Image:
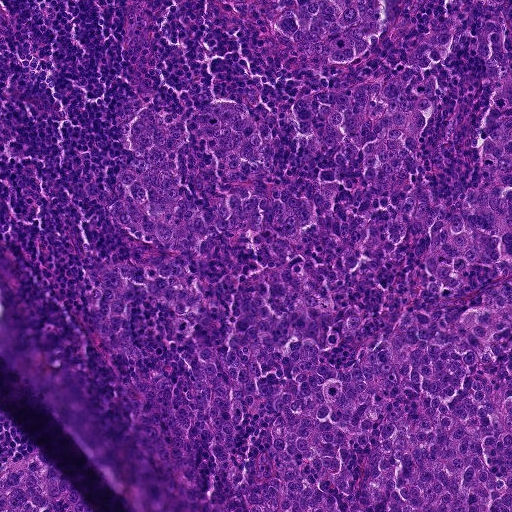
H&E-stained section of a sentinel lymph node (breast cancer), from a whole-slide image, viewed at about 10×: the field is about 0.46 mm across.
Question:
Which parts of this field are metastatic tumour? Answer with the outline of each region, in pixels.
Answer:
Three metastatic tumour regions, each outlined as a closed clockwise path in crop pixels (x, y), largest first: region 1: (452, 0), (511, 0), (511, 511), (206, 511), (126, 394), (182, 372), (170, 310), (132, 307), (152, 353), (100, 344), (86, 275), (134, 262), (111, 210), (137, 156), (115, 110), (244, 102), (280, 142), (262, 178), (232, 181), (274, 196), (331, 167), (286, 128), (294, 102), (394, 76); region 2: (277, 0), (395, 0), (383, 10), (376, 40), (367, 52), (350, 62), (336, 62), (294, 50), (273, 28), (273, 14); region 3: (42, 450), (93, 511), (0, 511), (0, 472), (5, 465), (18, 458).
About 65% of the image area is annotated as tumour.